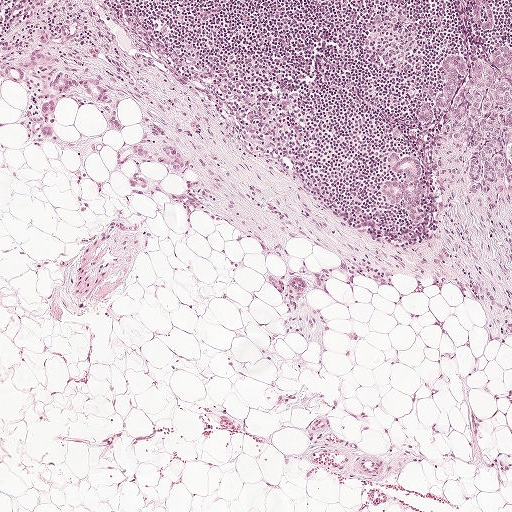
A 1-mm field of an H&E-stained sentinel lymph node from a breast-cancer patient (whole-slide image), shown at about 5×.
Question: Where is the metastatic tumour in this field? Give each region's outline as (x, y) pixel points.
Answer: Boundaries of two metastatic tumour regions, simplified and listed clockwise, largest first: region 1: (511, 49), (511, 189), (479, 194), (468, 187), (464, 153), (445, 136), (437, 164), (424, 180), (428, 219), (418, 226), (384, 201), (379, 185), (382, 176), (397, 174), (386, 160), (391, 149), (432, 164), (436, 131), (418, 118), (427, 101), (439, 121), (445, 56); region 2: (474, 0), (488, 0), (494, 12), (493, 28), (486, 31), (477, 26), (472, 15).
Region 2 encloses a non-tumour hole of about 20% of its area.
About 5% of this field is tumour.